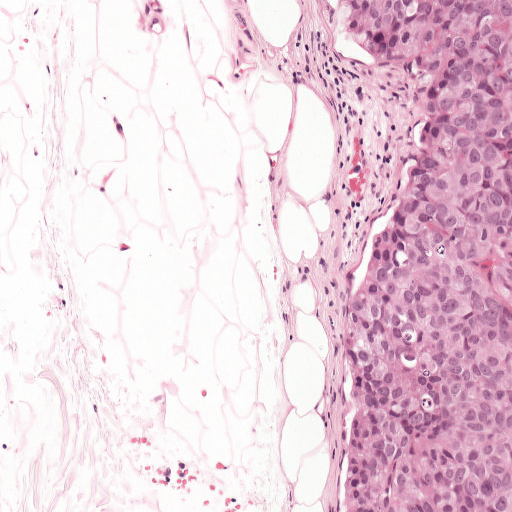
H&E-stained section of a sentinel lymph node (breast cancer), from a whole-slide image, viewed at about 10×: the field is about 0.5 mm across.
The outlined metastatic tumour's edge, as a closed clockwise path of 8 points: (336, 0), (511, 0), (511, 511), (340, 511), (341, 342), (419, 116), (422, 78), (357, 48).
Tumour covers about 30% of the frame.